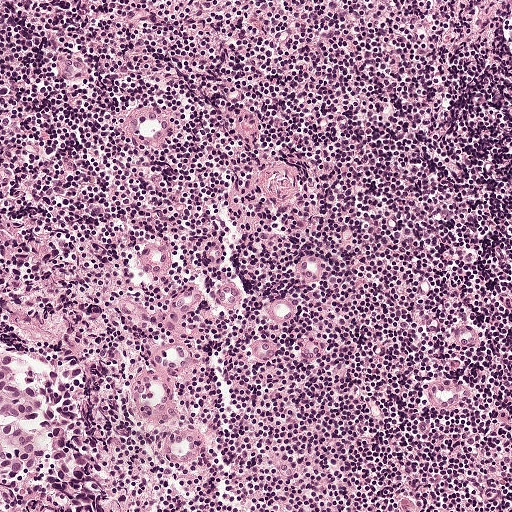
This is a crop of a whole-slide image: an H&E-stained breast-cancer sentinel lymph node section at roughly 10× magnification (the crop spans about 0.5 mm).
Metastatic tumour outline, simplified to 11 points and listed clockwise in crop pixels (x, y): (0, 340), (76, 384), (89, 406), (90, 436), (89, 458), (74, 476), (62, 478), (51, 443), (41, 464), (18, 481), (0, 480).
The annotated tumour makes up about 5% of the crop.